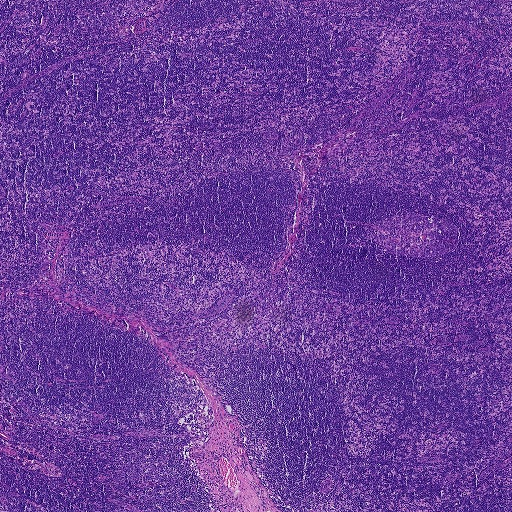
Lymph node section stained with H&E, from a whole-slide image of a breast-cancer sentinel node. Magnification about 2.5×, about 1.9 mm across the frame.